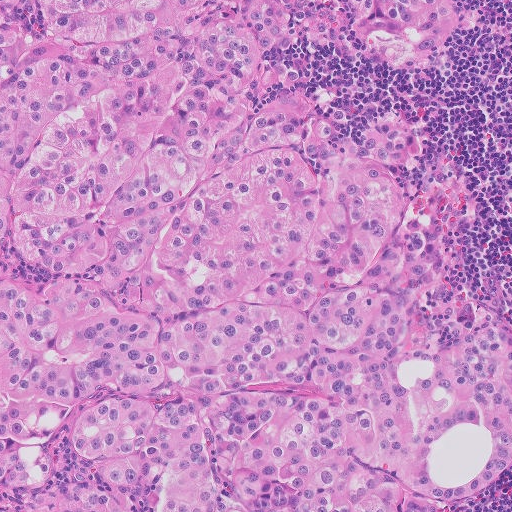
Lymph node section stained with H&E, from a whole-slide image of a breast-cancer sentinel node. Magnification about 10×, about 0.51 mm across the frame.
Tumour region outline (a closed clockwise path, crop pixels): (0, 0), (462, 0), (479, 29), (448, 74), (335, 75), (396, 88), (444, 125), (475, 170), (484, 227), (511, 261), (511, 449), (469, 511), (0, 511).
Tumour covers about 95% of the frame.